This is a crop of a whole-slide image: an H&E-stained breast-cancer sentinel lymph node section at roughly 20× magnification (the crop spans about 0.25 mm).
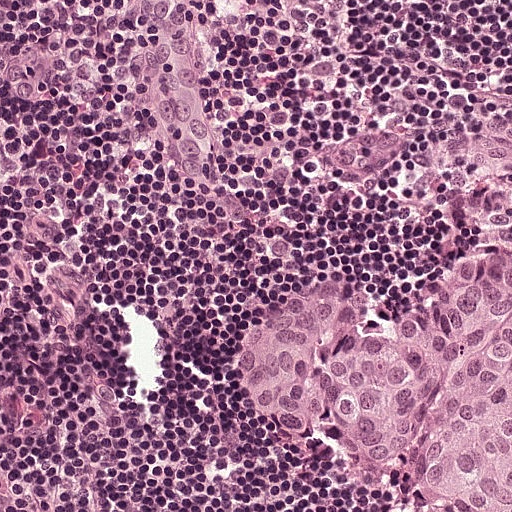
Metastatic tumour is annotated in this field.
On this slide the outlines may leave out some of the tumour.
Metastatic tumour outline, simplified to 18 points and listed clockwise in crop pixels (x, y): (510, 110), (511, 511), (376, 511), (312, 467), (248, 442), (228, 401), (233, 340), (251, 308), (308, 278), (351, 288), (374, 324), (390, 326), (410, 288), (464, 249), (462, 222), (422, 188), (426, 144), (456, 124).
The annotated tumour makes up about 25% of the crop.